Question: 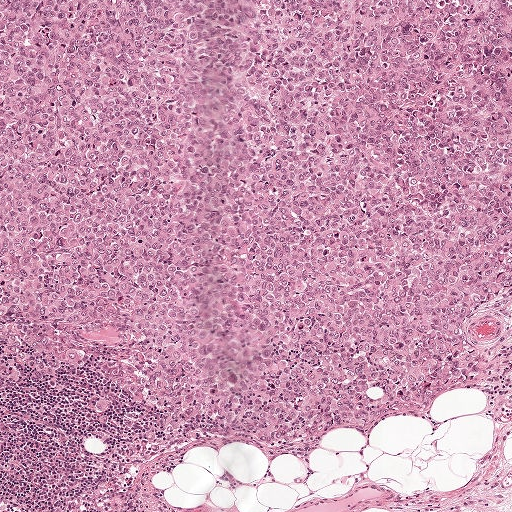
Lymph node section stained with H&E, from a whole-slide image of a breast-cancer sentinel node. Magnification about 5×, about 1 mm across the frame.
Estimate the proportion of this field that is metastatic tumour.

Choices:
 (A) about 5% or less
 (B) none: no tumour is outlined
 (C) about 10% to 20%
 (D) about 50% or more
 (E) about 25% to 45%

Answer: (D) about 50% or more
About 85% of the field is tumour.
Metastatic tumour outline, simplified to 12 points and listed clockwise in crop pixels (x, y): (0, 0), (511, 0), (511, 355), (483, 380), (412, 427), (336, 439), (289, 461), (168, 454), (128, 420), (86, 425), (59, 389), (0, 387).